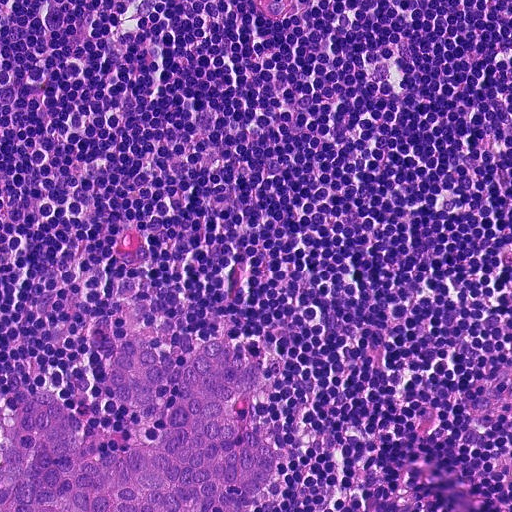
This is a crop of a whole-slide image: an H&E-stained breast-cancer sentinel lymph node section at roughly 20× magnification (the crop spans about 0.23 mm).
Question: Does this lymph node field contain metastatic tumour?
Answer: Yes.
The outlined metastatic tumour's edge, as a closed clockwise path of 21 points: (128, 330), (181, 358), (206, 340), (236, 341), (263, 378), (236, 394), (231, 412), (279, 451), (272, 480), (244, 511), (0, 511), (0, 447), (35, 380), (80, 421), (89, 450), (150, 446), (168, 421), (175, 388), (154, 410), (122, 406), (100, 384).
The annotated tumour makes up about 10% of the crop.